Image:
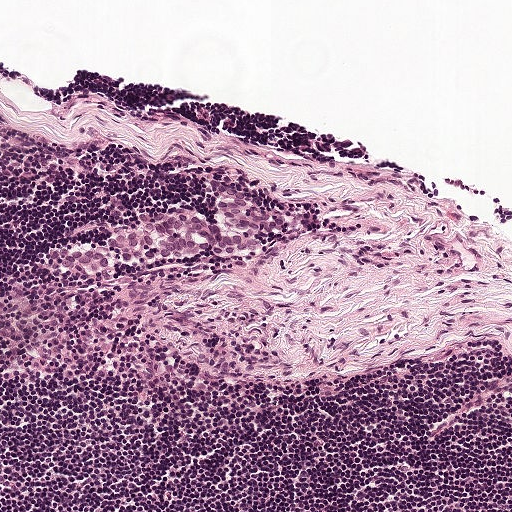
H&E-stained section of a sentinel lymph node (breast cancer), from a whole-slide image, viewed at about 10×: the field is about 0.5 mm across.
Question:
Does this lymph node field contain metastatic tumour?
Answer:
Yes.
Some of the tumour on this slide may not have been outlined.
Tumour region outline (a closed clockwise path, crop pixels): (244, 198), (289, 225), (266, 231), (266, 244), (254, 252), (203, 248), (156, 262), (118, 263), (102, 274), (83, 267), (59, 268), (50, 255), (50, 250), (61, 244), (100, 241), (143, 212), (192, 208), (214, 219), (218, 218), (216, 201).
The annotated tumour makes up about 5% of the crop.